Question: 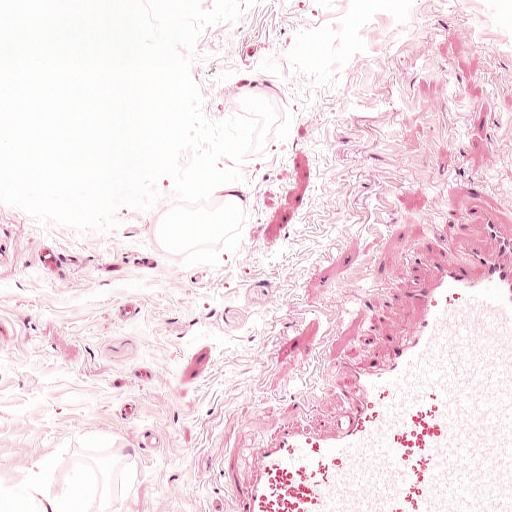
About what magnification does this crop show?

Choices:
 (A) about 10×
 (B) about 5×
 (C) about 20×
 (D) about 40×
 (E) about 2.5×

Answer: (A) about 10×
This is a crop of a whole-slide image: an H&E-stained breast-cancer sentinel lymph node section at roughly 10× magnification (the crop spans about 0.5 mm).